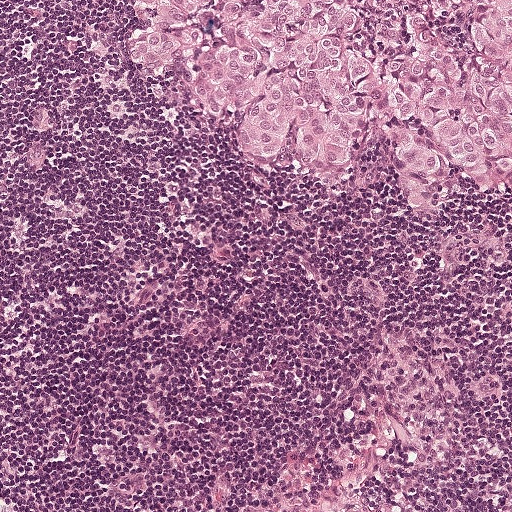
H&E-stained section of a sentinel lymph node (breast cancer), from a whole-slide image, viewed at about 10×: the field is about 0.5 mm across.
Question: Which parts of this field are metastatic tumour?
Answer: One metastatic tumour region; its boundary, reduced to 10 corners and listed clockwise: (511, 0), (511, 196), (466, 196), (428, 215), (389, 208), (373, 130), (340, 178), (242, 155), (125, 76), (124, 4).
The annotated tumour makes up about 25% of the crop.